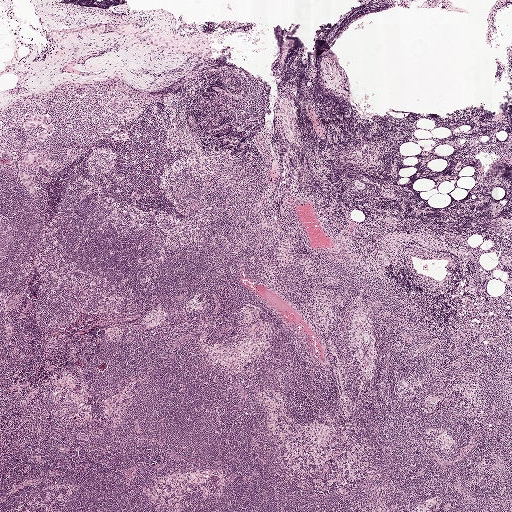
A 2.0-mm field of an H&E-stained sentinel lymph node from a breast-cancer patient (whole-slide image), shown at about 2.5×.
Six metastatic tumour regions, each outlined as a closed clockwise path in crop pixels (x, y), largest first: region 1: (24, 114), (43, 114), (48, 116), (54, 126), (53, 133), (41, 140), (38, 140), (36, 137), (44, 129), (43, 126), (37, 124), (30, 131), (25, 131), (21, 125); region 2: (44, 150), (45, 157), (50, 159), (51, 162), (51, 167), (45, 169), (34, 164), (29, 166), (23, 165), (22, 161), (24, 157), (31, 151); region 3: (17, 170), (30, 173), (33, 175), (33, 192), (32, 195), (28, 194), (19, 176), (15, 173); region 4: (118, 98), (126, 98), (127, 99), (127, 102), (124, 105), (119, 108), (114, 108), (109, 108), (108, 106), (109, 103); region 5: (125, 129), (126, 132), (127, 137), (126, 138), (122, 139), (117, 139), (113, 138), (112, 135), (114, 133), (119, 133), (122, 132), (123, 130); region 6: (115, 85), (122, 85), (130, 88), (132, 91), (132, 93), (130, 93), (126, 93), (123, 91), (120, 90), (115, 86).
Under 5% of the image area is annotated as tumour.